This is a crop of a whole-slide image: an H&E-stained breast-cancer sentinel lymph node section at roughly 10× magnification (the crop spans about 0.5 mm).
Image:
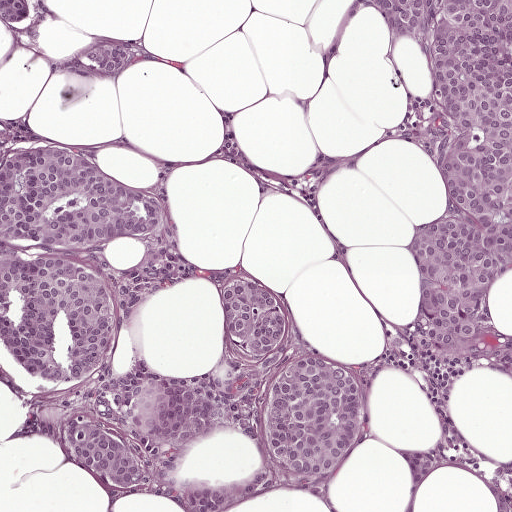
Question:
Outline the metastatic carcinoma in this image, as closed paths of (x, y) pixel coordinates.
Answer:
The eight largest tumour regions' boundaries, simplified and listed clockwise, largest first: region 1: (360, 0), (511, 0), (511, 267), (498, 271), (480, 297), (494, 324), (488, 333), (429, 344), (411, 336), (423, 284), (410, 246), (426, 220), (473, 222), (441, 172), (455, 136), (438, 114), (442, 96), (428, 60), (434, 41), (430, 23), (420, 40), (392, 38), (384, 18); region 2: (44, 144), (65, 150), (100, 174), (161, 201), (162, 222), (104, 249), (38, 242), (18, 250), (101, 272), (116, 287), (114, 329), (94, 367), (76, 379), (34, 372), (14, 362), (5, 342), (0, 165), (5, 159); region 3: (317, 356), (356, 374), (367, 391), (366, 414), (351, 454), (336, 469), (316, 475), (295, 475), (276, 464), (266, 446), (263, 424), (270, 382), (284, 366); region 4: (246, 278), (264, 288), (280, 302), (288, 322), (288, 344), (271, 355), (249, 357), (234, 344), (223, 325), (220, 304), (226, 284); region 5: (173, 386), (200, 394), (210, 404), (212, 419), (206, 432), (179, 439), (156, 434), (145, 426), (144, 412), (153, 401), (159, 388); region 6: (85, 423), (105, 431), (136, 459), (140, 470), (132, 489), (92, 474), (76, 460), (71, 439); region 7: (434, 448), (443, 453), (443, 464), (427, 474), (415, 494), (409, 496), (412, 481), (407, 463), (396, 450), (424, 450); region 8: (199, 485), (218, 487), (227, 493), (225, 511), (196, 511), (186, 499), (187, 488).
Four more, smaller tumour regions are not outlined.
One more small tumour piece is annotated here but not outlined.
About 30% of this field is tumour.